Image:
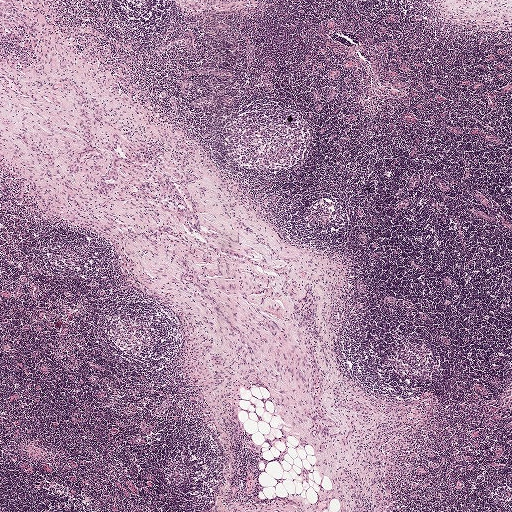
This is a crop of a whole-slide image: an H&E-stained breast-cancer sentinel lymph node section at roughly 2.5× magnification (the crop spans about 2.0 mm).
Question:
Does this lymph node field contain metastatic tumour?
Answer:
No: no metastatic tumour is outlined anywhere in this field.